Question: 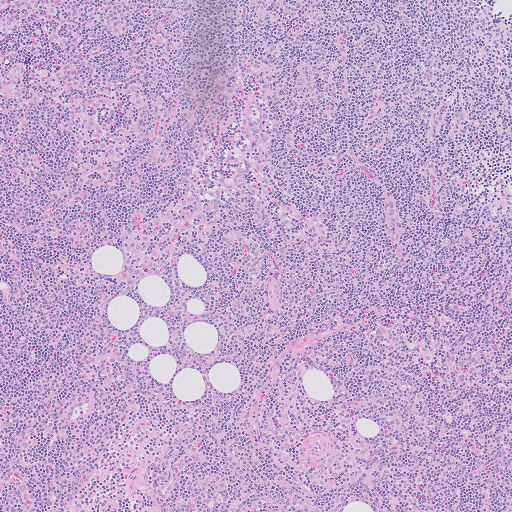
At roughly what magnification is this field shown?

Choices:
 (A) about 20×
 (B) about 10×
 (C) about 5×
 (D) about 2.5×
 (E) about 40×

Answer: (C) about 5×
Lymph node section stained with H&E, from a whole-slide image of a breast-cancer sentinel node. Magnification about 5×, about 1.0 mm across the frame.